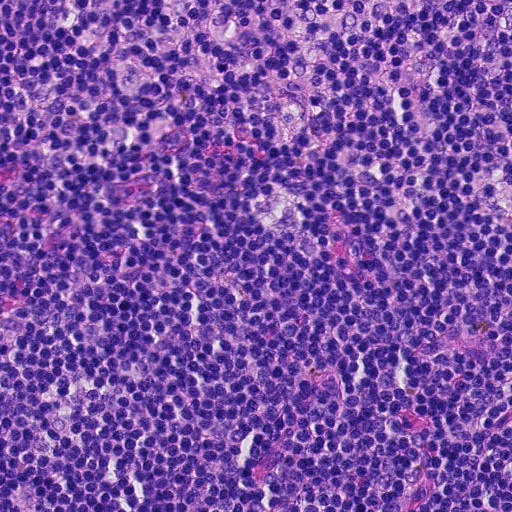
H&E-stained section of a sentinel lymph node (breast cancer), from a whole-slide image, viewed at about 20×: the field is about 0.23 mm across.
Question: Is any metastatic breast cancer visible in this crop?
Answer: No: no metastatic tumour is outlined anywhere in this field.